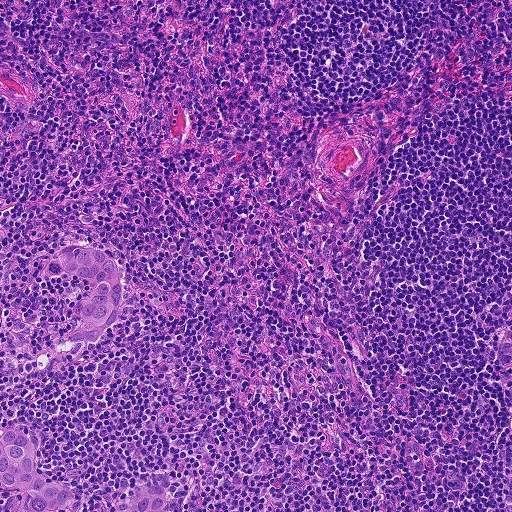
Lymph node section stained with H&E, from a whole-slide image of a breast-cancer sentinel node. Magnification about 10×, about 0.46 mm across the frame.
Question: Outline the metastatic carcinoma in this image, as closed paths of (x, y) pixel coordinates.
Answer: Boundaries of two metastatic tumour regions, simplified and listed clockwise, largest first: region 1: (86, 246), (108, 249), (121, 269), (121, 294), (117, 317), (103, 335), (81, 345), (58, 342), (78, 318), (84, 296), (93, 292), (91, 282), (78, 279), (58, 268), (58, 252); region 2: (20, 427), (37, 442), (39, 465), (57, 481), (68, 485), (76, 494), (78, 506), (65, 511), (15, 511), (14, 492), (0, 480), (0, 435).
The annotated tumour makes up about 5% of the crop.